H&E-stained section of a sentinel lymph node (breast cancer), from a whole-slide image, viewed at about 5×: the field is about 1 mm across.
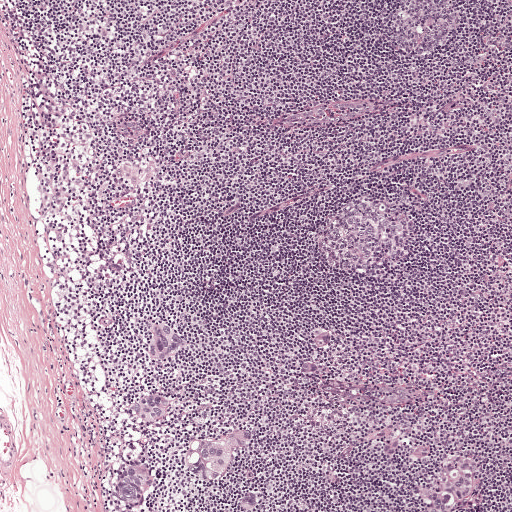
Outlines of the eight largest metastatic tumour regions, each a closed clockwise path in crop pixels (x, y), largest first: region 1: (448, 454), (454, 454), (471, 458), (477, 461), (480, 467), (480, 500), (476, 504), (452, 511), (412, 511), (427, 507), (425, 501), (414, 495), (413, 490), (437, 478), (442, 458); region 2: (240, 426), (256, 428), (255, 440), (251, 446), (239, 449), (234, 454), (219, 477), (208, 482), (193, 480), (182, 461), (181, 453), (189, 438), (203, 435), (217, 436); region 3: (130, 461), (146, 461), (155, 466), (159, 473), (159, 479), (150, 496), (149, 502), (157, 511), (120, 511), (122, 505), (115, 506), (109, 505), (107, 498), (111, 493), (117, 471), (122, 464); region 4: (157, 389), (169, 392), (171, 398), (170, 411), (160, 421), (135, 421), (127, 416), (124, 409), (129, 402), (135, 396), (146, 391); region 5: (159, 321), (188, 340), (189, 347), (186, 352), (172, 360), (160, 360), (148, 353), (145, 348), (147, 342), (153, 326); region 6: (250, 488), (264, 494), (264, 501), (262, 508), (258, 511), (243, 511), (240, 507), (240, 499), (244, 493); region 7: (400, 438), (404, 441), (400, 453), (391, 461), (384, 461), (381, 456), (383, 444), (390, 440); region 8: (329, 330), (335, 337), (330, 350), (324, 353), (318, 352), (314, 345), (316, 338).
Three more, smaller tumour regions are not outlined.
About 5% of the image area is annotated as tumour.